Image:
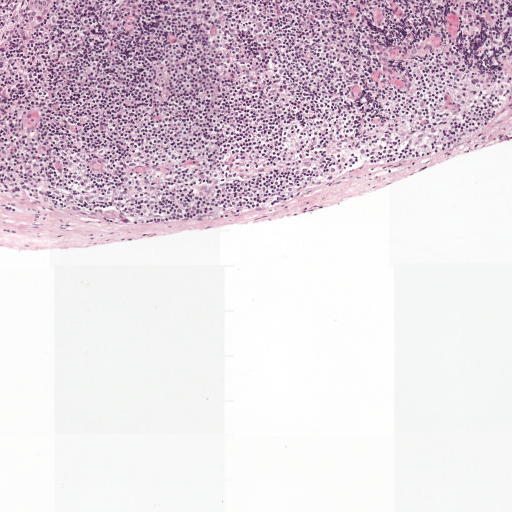
A 1-mm field of an H&E-stained sentinel lymph node from a breast-cancer patient (whole-slide image), shown at about 5×.
Question:
Where is the metastatic tumour in this field? Give each region's outline as (x, y) pixel points.
Answer:
Metastatic tumour outline, simplified to 9 points and listed clockwise in crop pixels (x, y): (98, 208), (102, 209), (103, 212), (114, 210), (126, 214), (130, 220), (130, 223), (121, 223), (98, 214).
Under 5% of the image area is annotated as tumour.